H&E-stained section of a sentinel lymph node (breast cancer), from a whole-slide image, viewed at about 40×: the field is about 0.12 mm across.
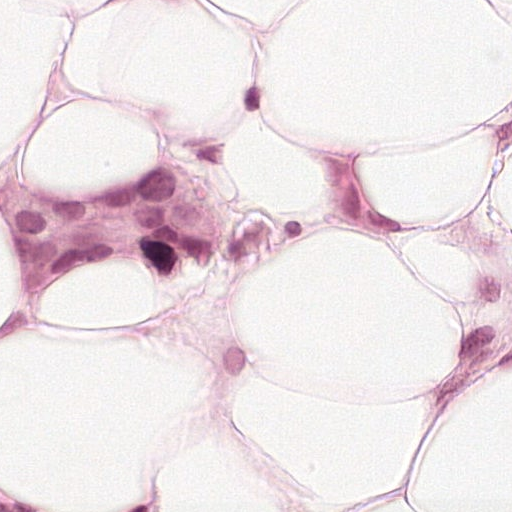
This field holds annotated metastatic tumour.
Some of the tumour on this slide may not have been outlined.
Boundaries of three metastatic tumour regions, simplified and listed clockwise, largest first: region 1: (155, 159), (208, 179), (224, 192), (234, 212), (232, 279), (216, 292), (200, 294), (179, 289), (149, 265), (108, 277), (49, 277), (26, 307), (16, 289), (14, 251), (0, 230), (4, 179), (34, 192), (57, 192), (144, 179); region 2: (0, 487), (16, 492), (28, 500), (36, 510), (39, 511), (0, 511); region 3: (511, 261), (511, 311), (510, 311), (510, 308), (508, 306), (505, 292), (503, 290), (503, 273), (505, 269), (505, 265), (506, 265), (506, 263).
About 10% of the image area is annotated as tumour.